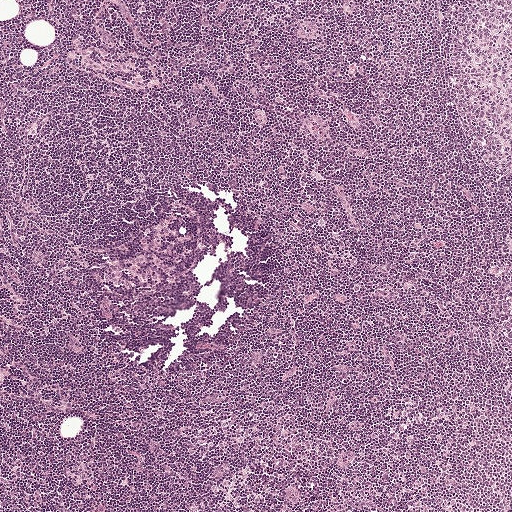
H&E-stained section of a sentinel lymph node (breast cancer), from a whole-slide image, viewed at about 5×: the field is about 1 mm across.